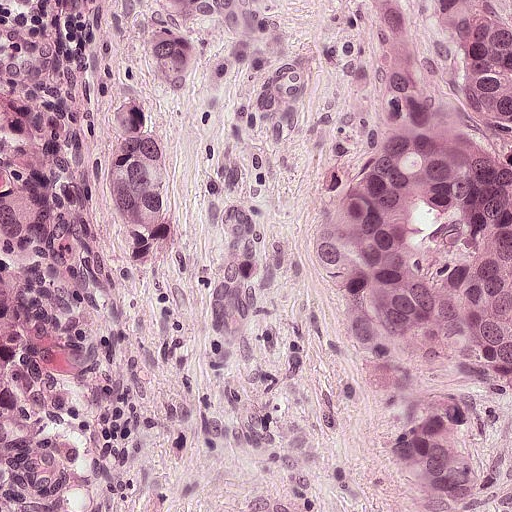
H&E-stained section of a sentinel lymph node (breast cancer), from a whole-slide image, viewed at about 20×: the field is about 0.25 mm across.
Metastatic tumour is annotated in this field.
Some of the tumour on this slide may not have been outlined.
Outlines of four tumour regions, largest first (closed clockwise paths, crop pixels): region 1: (511, 0), (511, 388), (490, 398), (505, 511), (428, 511), (405, 492), (362, 381), (312, 316), (314, 261), (384, 111), (377, 60), (341, 2); region 2: (0, 168), (12, 170), (45, 192), (46, 219), (56, 233), (48, 262), (16, 277), (16, 328), (22, 339), (22, 364), (35, 410), (66, 450), (69, 494), (66, 511), (0, 511); region 3: (125, 94), (139, 96), (172, 156), (174, 235), (164, 265), (150, 275), (134, 276), (124, 271), (110, 240), (102, 154), (126, 106); region 4: (142, 0), (208, 0), (200, 9), (196, 22), (196, 52), (192, 77), (182, 96), (170, 102), (164, 102), (162, 96), (141, 50).
The annotated tumour makes up about 40% of the crop.